This is a crop of a whole-slide image: an H&E-stained breast-cancer sentinel lymph node section at roughly 10× magnification (the crop spans about 0.46 mm).
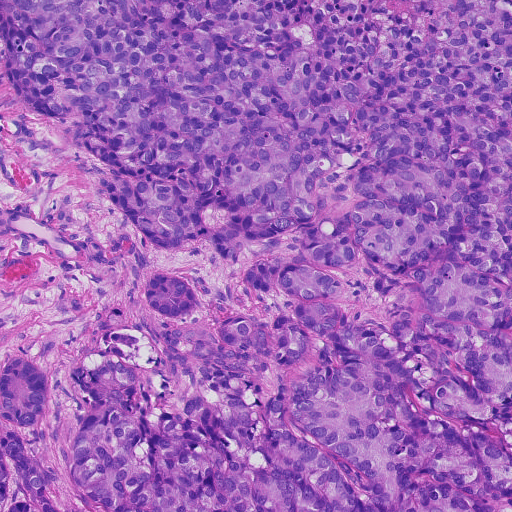
Two metastatic tumour regions, each outlined as a closed clockwise path in crop pixels (x, y), largest first: region 1: (0, 0), (511, 0), (511, 511), (107, 511), (67, 453), (85, 344), (171, 318), (140, 294), (176, 268), (194, 284), (179, 326), (276, 317), (273, 294), (249, 291), (257, 246), (214, 260), (123, 220), (17, 98); region 2: (12, 354), (34, 361), (48, 380), (48, 404), (40, 426), (17, 429), (18, 435), (51, 469), (48, 492), (64, 509), (95, 511), (0, 511), (0, 370).
The annotated tumour makes up about 85% of the crop.